Image:
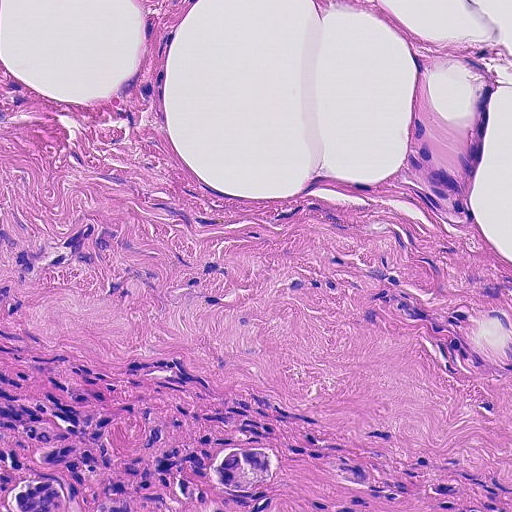
Lymph node section stained with H&E, from a whole-slide image of a breast-cancer sentinel node. Magnification about 20×, about 0.23 mm across the frame.
Question:
Which parts of this field are metastatic tumour? Answer with the outline of each region, in pixels.
Answer:
The outlined metastatic tumour's edge, as a closed clockwise path of 6 points: (0, 335), (176, 388), (307, 412), (511, 488), (511, 511), (0, 511).
About 20% of this field is tumour.